Image:
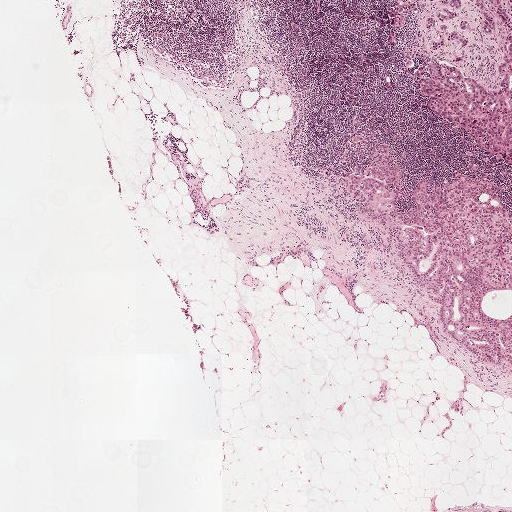
A 2.0-mm field of an H&E-stained sentinel lymph node from a breast-cancer patient (whole-slide image), shown at about 2.5×.
Question:
Is there metastatic carcinoma in this field?
Answer:
Yes.
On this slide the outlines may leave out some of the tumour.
Outlines of seven tumour regions, largest first (closed clockwise paths, crop pixels): region 1: (384, 159), (397, 163), (396, 213), (403, 213), (421, 179), (432, 190), (455, 172), (485, 172), (511, 213), (505, 242), (511, 242), (511, 371), (454, 342), (434, 299), (402, 268), (384, 227), (358, 216), (358, 203), (344, 188), (350, 173), (366, 175); region 2: (511, 33), (511, 165), (493, 160), (485, 148), (466, 138), (463, 129), (453, 133), (449, 124), (435, 116), (426, 103), (427, 99), (421, 97), (420, 82), (414, 75), (420, 63), (440, 60), (453, 65), (484, 89), (493, 91), (497, 89), (500, 80), (497, 67), (503, 58), (504, 36); region 3: (441, 0), (461, 0), (458, 10), (453, 11), (457, 15), (457, 18), (450, 22), (440, 20), (435, 30), (426, 29), (422, 20), (429, 17), (436, 16), (437, 13), (444, 9); region 4: (398, 0), (411, 1), (417, 3), (421, 14), (419, 16), (415, 15), (408, 8), (405, 7), (403, 15), (405, 21), (404, 26), (401, 29), (395, 30), (395, 41), (392, 46), (390, 46), (386, 45), (386, 43), (390, 34), (398, 20), (397, 14), (393, 10), (395, 4); region 5: (475, 0), (484, 0), (493, 16), (495, 27), (492, 35), (485, 34), (483, 16), (474, 5); region 6: (444, 23), (450, 31), (458, 31), (463, 33), (469, 40), (469, 44), (463, 46), (458, 42), (449, 43), (444, 32), (439, 29), (440, 24); region 7: (488, 0), (500, 0), (504, 10), (508, 14), (511, 31), (509, 30), (500, 21), (495, 11), (494, 6), (489, 2).
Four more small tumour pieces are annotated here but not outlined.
About 10% of the image area is annotated as tumour.